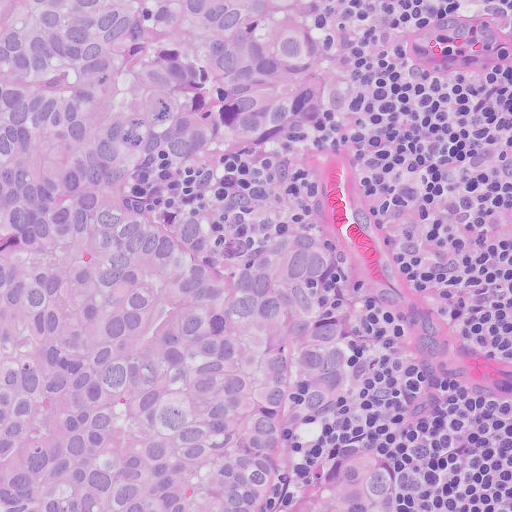
A 0.26-mm field of an H&E-stained sentinel lymph node from a breast-cancer patient (whole-slide image), shown at about 20×.
The outlined metastatic tumour's edge, as a closed clockwise path of 10 points: (0, 0), (335, 0), (330, 116), (285, 152), (187, 191), (296, 214), (346, 238), (360, 348), (401, 511), (0, 511).
The annotated tumour makes up about 65% of the crop.